Image:
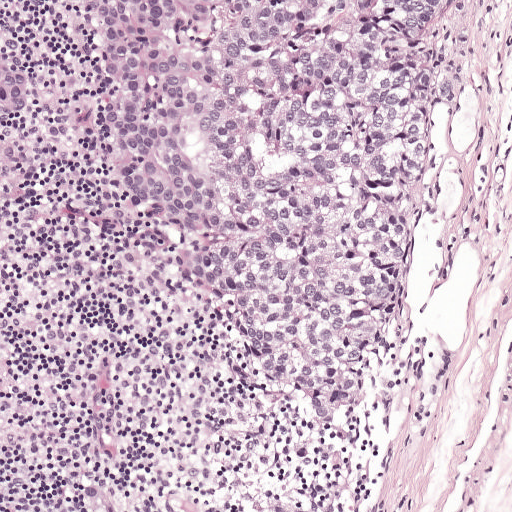
Lymph node section stained with H&E, from a whole-slide image of a breast-cancer sentinel node. Magnification about 10×, about 0.5 mm across the frame.
Question:
Which parts of this field are metastatic tumour?
Answer:
Boundaries of three metastatic tumour regions, simplified and listed clockwise, largest first: region 1: (42, 0), (453, 0), (444, 46), (462, 86), (431, 105), (423, 279), (356, 380), (337, 454), (319, 467), (304, 449), (312, 426), (258, 384), (101, 174), (92, 74), (0, 112), (0, 49), (45, 83), (68, 80), (86, 62), (86, 14); region 2: (80, 476), (109, 476), (136, 494), (134, 511), (80, 511), (70, 498); region 3: (271, 498), (296, 499), (306, 511), (238, 511), (248, 502).
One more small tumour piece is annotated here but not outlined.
The annotated tumour makes up about 45% of the crop.